Question: 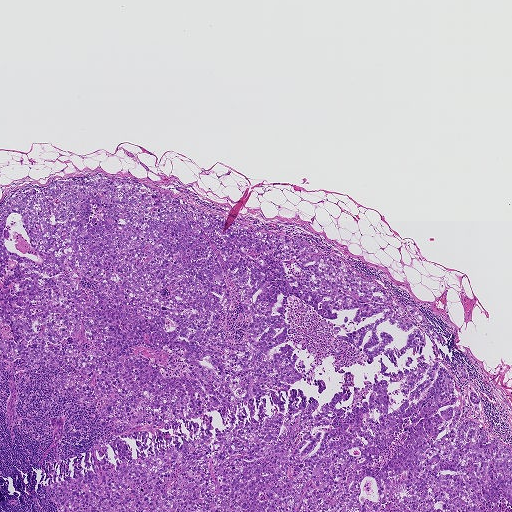
This is a crop of a whole-slide image: an H&E-stained breast-cancer sentinel lymph node section at roughly 2.5× magnification (the crop spans about 1.9 mm).
About how much of this crop is taken up by metastatic carcinoma?

Choices:
 (A) about 5% or less
 (B) none: no tumour is outlined
 (C) about 50% or more
 (D) about 25% to 45%
 (E) about 10% to 20%

Answer: (D) about 25% to 45%
Boundaries of four metastatic tumour regions, simplified and listed clockwise, largest first: region 1: (128, 176), (379, 284), (456, 383), (456, 426), (511, 450), (511, 511), (54, 511), (47, 485), (319, 411), (342, 373), (327, 357), (312, 381), (90, 450), (142, 424), (57, 394), (51, 375), (69, 373), (1, 361), (0, 204); region 2: (408, 304), (414, 306), (421, 313), (424, 318), (424, 324), (421, 324), (416, 321), (410, 314), (406, 308), (406, 306); region 3: (467, 384), (470, 384), (473, 386), (474, 389), (474, 392), (479, 397), (480, 400), (478, 406), (480, 412), (474, 410), (471, 404), (469, 398); region 4: (460, 363), (465, 368), (468, 374), (468, 379), (465, 379), (460, 376), (457, 370), (458, 364).
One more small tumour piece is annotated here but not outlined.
About 45% of the field is tumour.